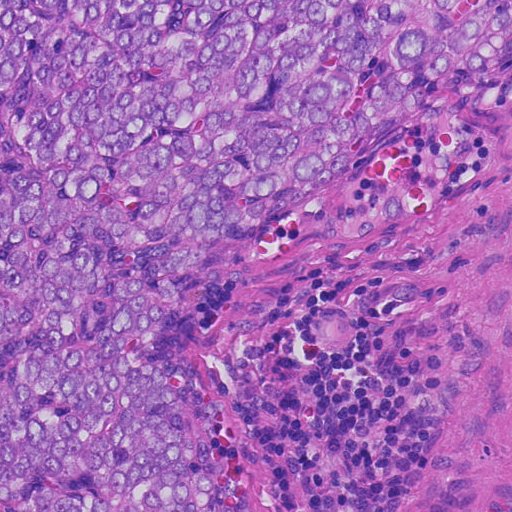
H&E-stained section of a sentinel lymph node (breast cancer), from a whole-slide image, viewed at about 20×: the field is about 0.23 mm across.
Metastatic tumour outline, simplified to 9 points and listed clockwise in crop pixels (x, y): (0, 0), (511, 0), (511, 87), (426, 106), (227, 252), (164, 316), (158, 345), (238, 506), (0, 511).
Tumour covers about 60% of the frame.